Lymph node section stained with H&E, from a whole-slide image of a breast-cancer sentinel node. Magnification about 20×, about 0.23 mm across the frame.
Question: 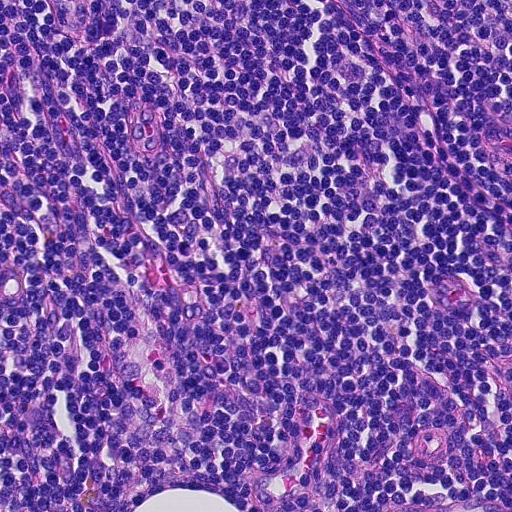
What fraction of the image area is metastatic tumour?

Choices:
 (A) about 25% to 45%
 (B) none: no tumour is outlined
 (C) about 10% to 20%
 (D) about 5% or less
 (E) about 50% or more

Answer: (B) none: no tumour is outlined
No metastatic tumour is outlined in this field.